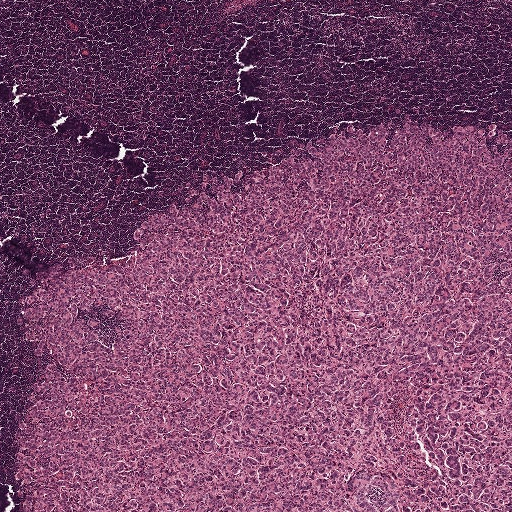
H&E-stained section of a sentinel lymph node (breast cancer), from a whole-slide image, viewed at about 2.5×: the field is about 2.0 mm across.
Metastatic tumour outline, simplified to 13 points and listed clockwise in crop pixels (x, y): (349, 120), (493, 122), (511, 138), (511, 511), (15, 511), (18, 426), (38, 368), (14, 319), (41, 273), (128, 250), (130, 231), (200, 174), (270, 165).
About 65% of this field is tumour.